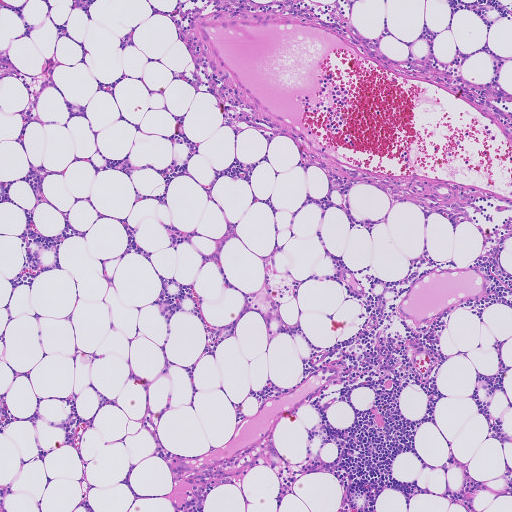
A 0.93-mm field of an H&E-stained sentinel lymph node from a breast-cancer patient (whole-slide image), shown at about 5×.